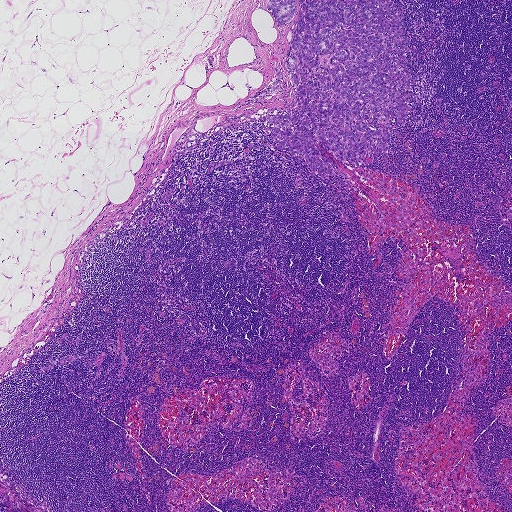
Lymph node section stained with H&E, from a whole-slide image of a breast-cancer sentinel node. Magnification about 2.5×, about 1.9 mm across the frame.
Question: Describe where the metastatic carcinoma lies in this crop.
Answer: Outlines of two tumour regions, largest first (closed clockwise paths, crop pixels): region 1: (389, 0), (390, 14), (404, 17), (410, 39), (402, 54), (414, 82), (400, 94), (414, 109), (402, 126), (389, 120), (389, 151), (364, 164), (314, 144), (345, 177), (316, 175), (265, 129), (270, 110), (295, 101), (284, 61), (298, 1); region 2: (296, 0), (294, 15), (289, 24), (281, 24), (276, 21), (268, 11), (267, 1).
Tumour covers about 5% of the frame.